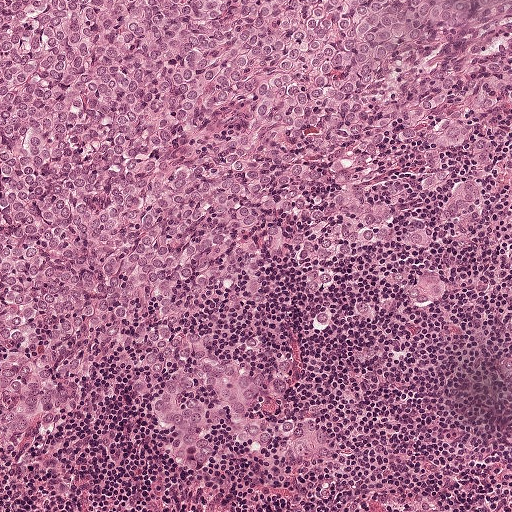
H&E-stained section of a sentinel lymph node (breast cancer), from a whole-slide image, viewed at about 10×: the field is about 0.5 mm across.
Metastatic tumour outline, simplified to 24 points and listed clockwise in crop pixels (x, y): (0, 0), (511, 0), (440, 55), (498, 151), (482, 212), (422, 248), (330, 258), (306, 281), (277, 264), (268, 314), (229, 308), (211, 326), (220, 364), (290, 367), (268, 414), (322, 432), (331, 463), (266, 467), (220, 424), (208, 476), (187, 474), (102, 343), (58, 420), (2, 454).
About 65% of this field is tumour.